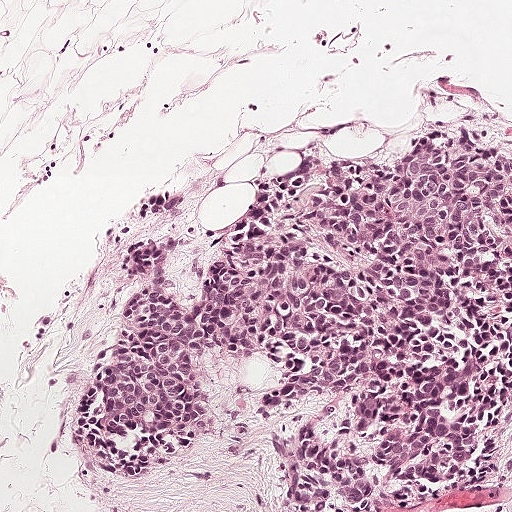
A 0.5-mm field of an H&E-stained sentinel lymph node from a breast-cancer patient (whole-slide image), shown at about 10×.
Tumour region outline (a closed clockwise path, crop pixels): (433, 129), (511, 139), (502, 443), (304, 510), (276, 454), (329, 402), (255, 415), (280, 374), (205, 346), (223, 407), (201, 438), (142, 474), (80, 441), (133, 278), (116, 256), (157, 228), (126, 195), (179, 185), (166, 262), (198, 297), (264, 180), (400, 159).
About 45% of the image area is annotated as tumour.